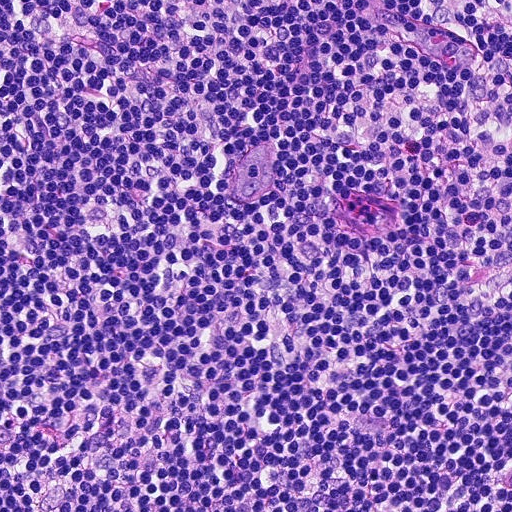
This is a crop of a whole-slide image: an H&E-stained breast-cancer sentinel lymph node section at roughly 20× magnification (the crop spans about 0.23 mm).